Image:
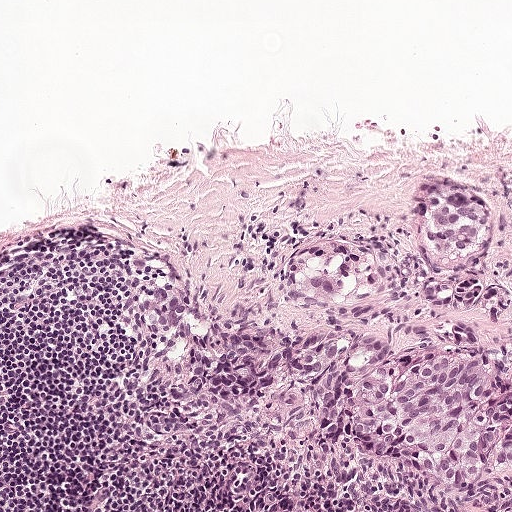
Lymph node section stained with H&E, from a whole-slide image of a breast-cancer sentinel node. Magnification about 10×, about 0.5 mm across the frame.
Question:
Which parts of this field are metastatic tumour?
Answer:
Four metastatic tumour regions, each outlined as a closed clockwise path in crop pixels (x, y), largest first: region 1: (462, 323), (480, 335), (473, 347), (511, 347), (511, 468), (474, 488), (451, 490), (409, 464), (374, 460), (322, 439), (314, 424), (315, 399), (294, 376), (293, 353), (333, 334), (384, 338), (390, 357), (400, 358), (455, 342), (455, 328); region 2: (323, 240), (359, 245), (366, 252), (379, 250), (401, 261), (410, 268), (416, 294), (404, 297), (384, 318), (354, 323), (340, 323), (320, 311), (295, 304), (286, 297), (284, 272), (292, 258); region 3: (439, 181), (478, 192), (481, 198), (492, 204), (497, 214), (497, 227), (492, 248), (464, 264), (449, 264), (440, 261), (420, 238), (414, 210), (417, 197), (424, 185); region 4: (468, 273), (482, 274), (487, 280), (490, 290), (504, 285), (508, 287), (510, 299), (507, 313), (500, 315), (492, 315), (482, 310), (480, 307), (474, 313), (457, 315), (446, 308), (430, 307), (424, 304), (422, 290), (442, 281), (454, 285), (458, 283), (461, 278).
Tumour covers about 15% of the frame.